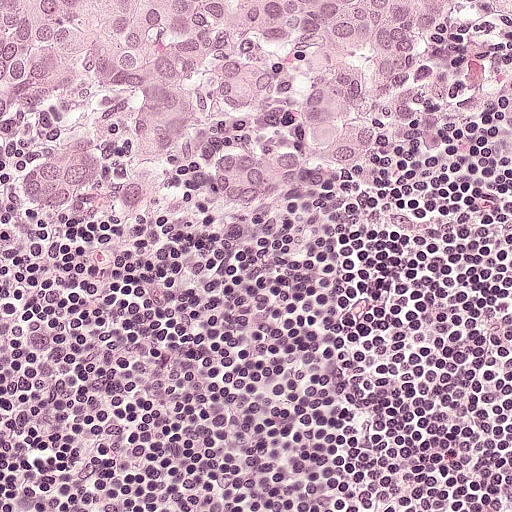
Lymph node section stained with H&E, from a whole-slide image of a breast-cancer sentinel node. Magnification about 20×, about 0.25 mm across the frame.
One metastatic tumour region; its boundary, reduced to 17 corners and listed clockwise: (0, 0), (457, 0), (408, 81), (376, 168), (355, 180), (302, 180), (262, 216), (214, 208), (217, 136), (145, 222), (118, 230), (56, 224), (14, 201), (48, 163), (90, 144), (86, 124), (1, 142).
Tumour covers about 30% of the frame.